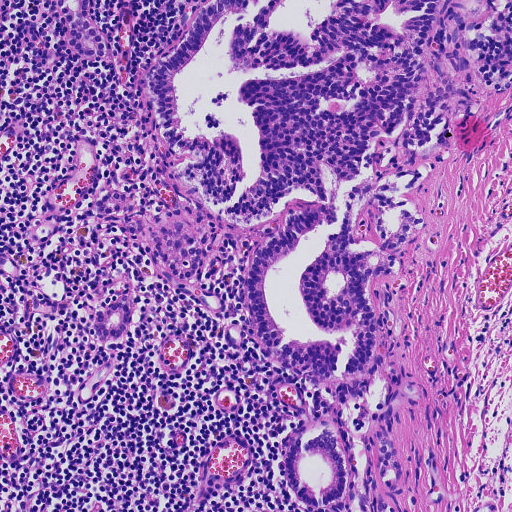
H&E-stained section of a sentinel lymph node (breast cancer), from a whole-slide image, viewed at about 10×: the field is about 0.46 mm across.
Outlines of eight tumour regions, largest first (closed clockwise paths, crop pixels): region 1: (486, 0), (478, 114), (401, 195), (424, 224), (399, 252), (400, 273), (370, 280), (389, 404), (360, 434), (252, 330), (258, 249), (286, 212), (319, 200), (296, 190), (246, 228), (216, 214), (177, 177), (182, 159), (151, 110), (147, 79), (204, 4); region 2: (328, 415), (350, 464), (350, 483), (346, 511), (329, 511), (321, 508), (302, 506), (290, 491), (284, 473), (283, 454), (288, 436), (300, 423); region 3: (179, 210), (199, 232), (205, 245), (205, 260), (196, 272), (183, 278), (170, 274), (160, 263), (151, 242), (157, 228), (166, 217); region 4: (54, 0), (88, 0), (86, 10), (105, 35), (109, 50), (97, 59), (82, 59), (70, 48), (66, 20), (55, 8); region 5: (107, 186), (123, 190), (136, 200), (130, 214), (144, 218), (147, 233), (133, 238), (121, 228), (126, 216), (113, 218), (98, 214), (96, 198); region 6: (128, 294), (132, 311), (132, 324), (125, 336), (106, 342), (94, 334), (92, 319), (102, 308); region 7: (380, 428), (394, 440), (399, 458), (401, 478), (396, 495), (383, 484), (374, 466), (375, 447); region 8: (378, 494), (398, 507), (400, 511), (376, 511).
Tumour covers about 40% of the frame.